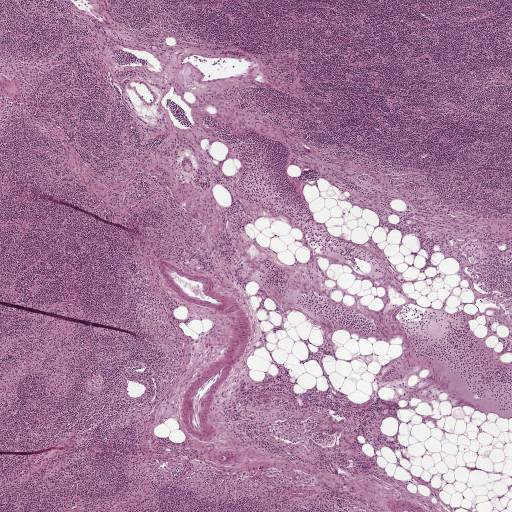
A 2.0-mm field of an H&E-stained sentinel lymph node from a breast-cancer patient (whole-slide image), shown at about 2.5×.